Image:
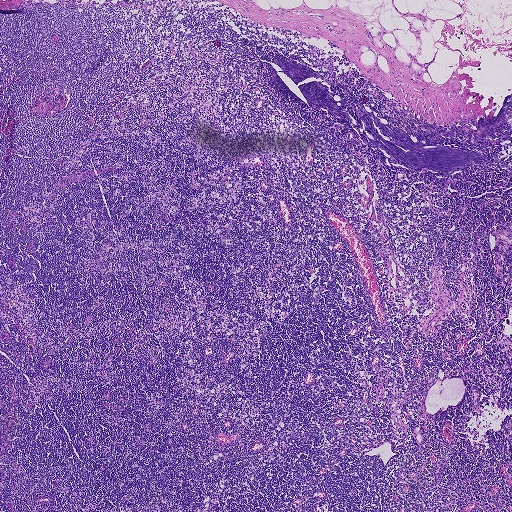
A 1.9-mm field of an H&E-stained sentinel lymph node from a breast-cancer patient (whole-slide image), shown at about 2.5×.
Question:
Does this lymph node field contain metastatic tumour?
Answer:
No. No metastatic tumour is outlined in this field.